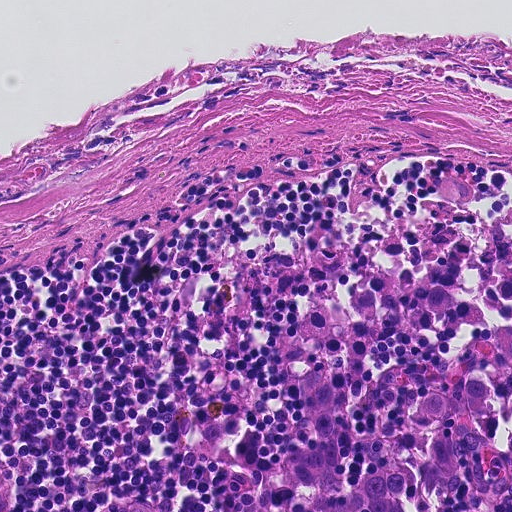
H&E-stained section of a sentinel lymph node (breast cancer), from a whole-slide image, viewed at about 20×: the field is about 0.23 mm across.
Tumour region outline (a closed clockwise path, crop pixels): (511, 280), (511, 498), (474, 496), (424, 509), (402, 496), (400, 511), (269, 511), (280, 463), (299, 443), (307, 418), (295, 394), (294, 370), (319, 368), (335, 388), (348, 488), (365, 474), (366, 449), (408, 420), (452, 354), (456, 329), (434, 318), (420, 297), (443, 287), (468, 292).
About 10% of the image area is annotated as tumour.